Lymph node section stained with H&E, from a whole-slide image of a breast-cancer sentinel node. Magnification about 20×, about 0.25 mm across the frame.
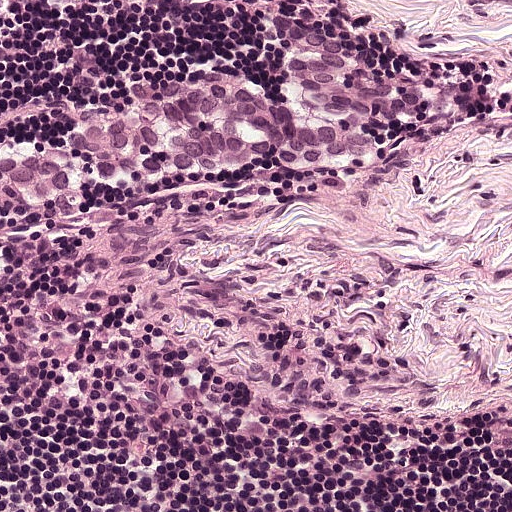
Metastatic tumour is annotated in this field.
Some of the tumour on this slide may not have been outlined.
The outlined metastatic tumour's edge, as a closed clockwise path of 22 points: (341, 52), (429, 96), (431, 105), (384, 118), (384, 144), (362, 160), (287, 160), (259, 151), (164, 180), (90, 182), (52, 203), (0, 188), (0, 141), (54, 136), (90, 104), (122, 96), (140, 78), (178, 82), (237, 72), (281, 94), (289, 90), (285, 57).
About 15% of the image area is annotated as tumour.